A 1.9-mm field of an H&E-stained sentinel lymph node from a breast-cancer patient (whole-slide image), shown at about 2.5×.
Question: 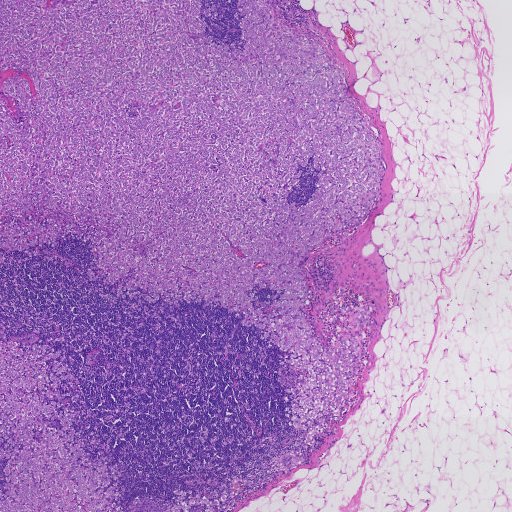
What fraction of the image area is metastatic tumour?

Choices:
 (A) about 50% or more
 (B) about 10% to 20%
 (C) none: no tumour is outlined
 (D) about 5% or less
 (E) about 25% to 45%

Answer: (E) about 25% to 45%
Boundaries of four metastatic tumour regions, simplified and listed clockwise, largest first: region 1: (0, 0), (269, 0), (342, 65), (379, 140), (374, 209), (300, 261), (322, 343), (352, 306), (372, 310), (352, 407), (307, 446), (285, 415), (302, 375), (244, 314), (120, 298), (134, 270), (92, 280), (92, 243), (70, 232), (27, 260), (4, 250); region 2: (0, 319), (9, 340), (61, 350), (46, 362), (64, 364), (71, 372), (61, 380), (61, 391), (74, 400), (64, 399), (62, 406), (76, 414), (73, 425), (82, 434), (85, 450), (109, 470), (120, 467), (118, 480), (104, 492), (118, 485), (117, 505), (124, 511), (0, 511); region 3: (177, 489), (185, 492), (188, 489), (192, 490), (193, 492), (192, 494), (189, 495), (186, 494), (184, 500), (192, 499), (194, 496), (195, 493), (199, 492), (202, 498), (206, 498), (209, 500), (216, 500), (222, 496), (220, 493), (224, 492), (226, 494), (226, 498), (215, 506), (213, 509), (212, 511), (163, 511), (177, 504), (179, 500), (178, 497), (181, 495), (174, 494), (174, 490); region 4: (285, 455), (291, 455), (297, 457), (296, 462), (289, 467), (283, 467), (278, 463), (279, 460).
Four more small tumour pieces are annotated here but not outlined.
About 45% of the field is tumour.